This is a crop of a whole-slide image: an H&E-stained breast-cancer sentinel lymph node section at roughly 20× magnification (the crop spans about 0.23 mm).
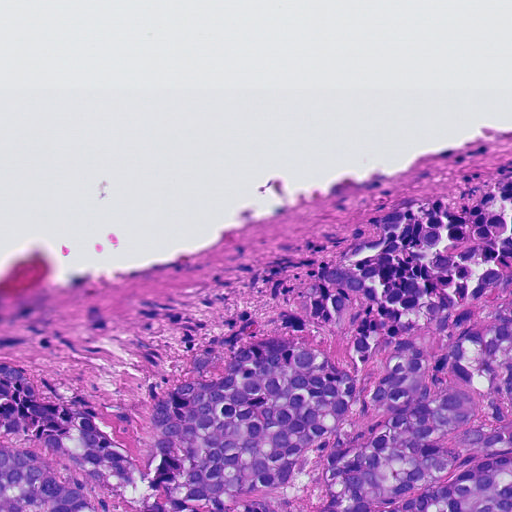
Metastatic tumour outline, simplified to 13 points and listed clockwise in crop pixels (x, y): (511, 162), (511, 511), (0, 511), (0, 356), (60, 379), (145, 472), (148, 398), (182, 378), (200, 342), (238, 316), (280, 313), (314, 263), (378, 210).
The annotated tumour makes up about 40% of the crop.